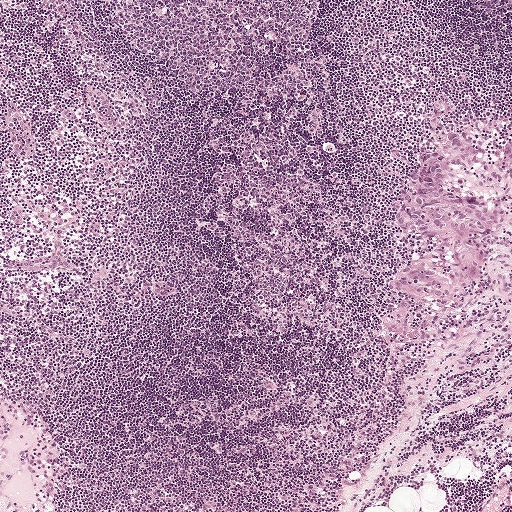
Lymph node section stained with H&E, from a whole-slide image of a breast-cancer sentinel node. Magnification about 5×, about 1 mm across the frame.
One metastatic tumour region; its boundary, reduced to 21 corners and listed clockwise: (463, 126), (484, 136), (511, 138), (511, 209), (489, 234), (488, 274), (465, 290), (446, 318), (435, 355), (416, 368), (390, 360), (381, 324), (388, 296), (398, 289), (392, 275), (419, 243), (418, 233), (399, 220), (402, 189), (418, 169), (431, 129).
About 5% of this field is tumour.